This is a crop of a whole-slide image: an H&E-stained breast-cancer sentinel lymph node section at roughly 5× magnification (the crop spans about 1 mm).
Image:
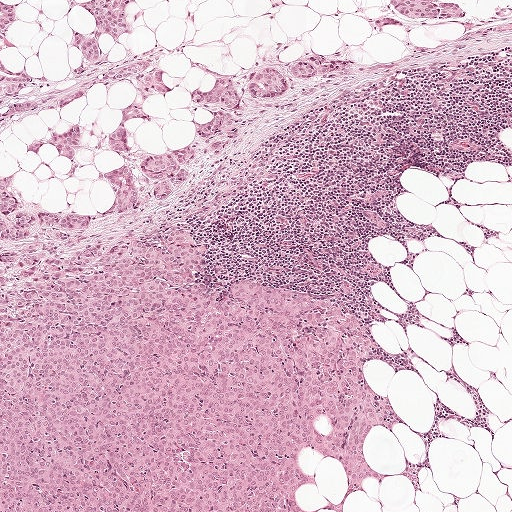
Question:
Does this lymph node field contain metastatic tumour?
Answer:
Yes.
Four metastatic tumour regions, each outlined as a closed clockwise path in crop pixels (x, y), largest first: region 1: (0, 174), (42, 209), (87, 213), (76, 246), (180, 229), (204, 251), (207, 284), (315, 290), (365, 321), (376, 354), (365, 381), (405, 422), (364, 429), (360, 447), (382, 472), (419, 460), (420, 488), (363, 476), (345, 511), (327, 509), (346, 464), (307, 445), (305, 510), (0, 511); region 2: (392, 0), (456, 0), (462, 4), (463, 10), (458, 16), (410, 17), (392, 7); region 3: (0, 0), (6, 0), (16, 4), (16, 7), (15, 14), (10, 26), (6, 28), (10, 42), (0, 49); region 4: (393, 14), (405, 19), (406, 27), (397, 24), (391, 24), (385, 27), (375, 28), (373, 26), (373, 18), (376, 16).
One more annotated tumour region covers about 10% of the frame and lies mostly in its top left.
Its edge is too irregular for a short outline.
About 45% of this field is tumour.